Lymph node section stained with H&E, from a whole-slide image of a breast-cancer sentinel node. Magnification about 10×, about 0.5 mm across the frame.
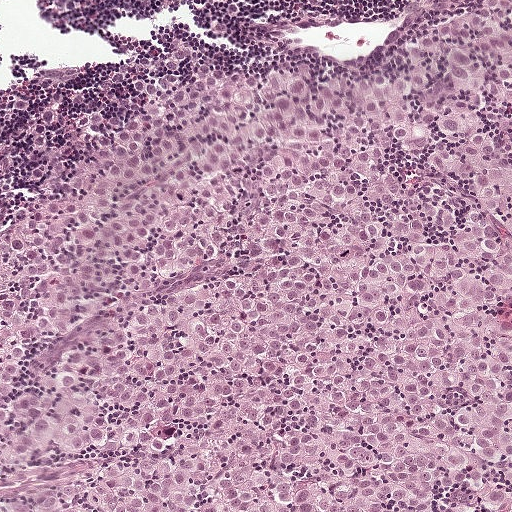
Question: Trace the edge of each tumour region in this crop, as (x, y) pixel points.
Answer: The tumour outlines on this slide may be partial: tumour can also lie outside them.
Tumour region outline (a closed clockwise path, crop pixels): (511, 0), (511, 511), (0, 511), (0, 214), (23, 186), (42, 119), (91, 111), (182, 62), (256, 81), (317, 77), (429, 1).
About 85% of the image area is annotated as tumour.